Lymph node section stained with H&E, from a whole-slide image of a breast-cancer sentinel node. Magnification about 2.5×, about 2.0 mm across the frame.
Image:
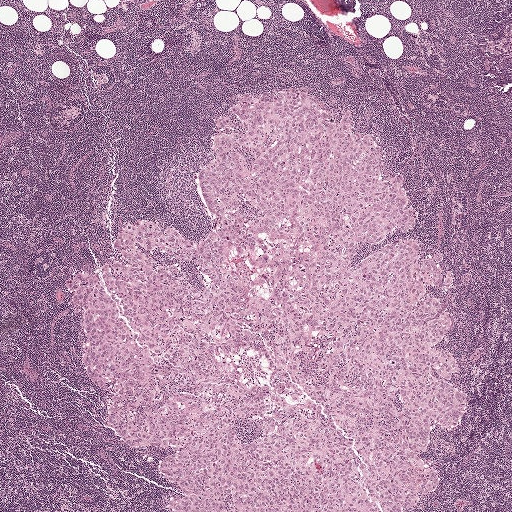
Question:
Which parts of this field are metastatic tumour? Answer with the outline of each region, in pixels.
Answer:
One metastatic tumour region; its boundary, reduced to 24 corners and listed clockwise: (242, 93), (349, 110), (416, 212), (352, 266), (416, 238), (451, 282), (424, 292), (465, 396), (419, 453), (439, 482), (408, 511), (171, 511), (171, 451), (102, 425), (115, 382), (85, 378), (70, 295), (119, 264), (129, 222), (195, 242), (220, 225), (197, 178), (214, 120), (242, 130).
The annotated tumour makes up about 45% of the crop.